Question: 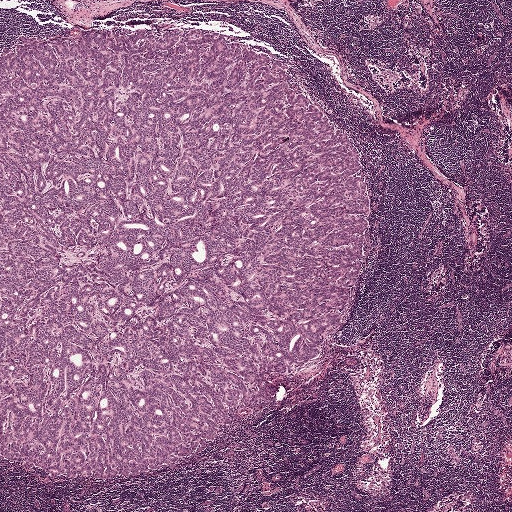
This is a crop of a whole-slide image: an H&E-stained breast-cancer sentinel lymph node section at roughly 2.5× magnification (the crop spans about 2.0 mm).
Estimate the proportion of this field that is metastatic tumour.

Choices:
 (A) about 25% to 45%
 (B) about 5% or less
 (C) about 50% or more
 (D) about 10% to 20%
 (E) none: no tumour is outlined

Answer: (C) about 50% or more
About 55% of the field is tumour.
Tumour region outline (a closed clockwise path, crop pixels): (196, 26), (276, 59), (355, 142), (368, 185), (370, 246), (332, 337), (275, 377), (268, 405), (243, 404), (212, 445), (135, 478), (67, 481), (0, 454), (0, 51), (20, 35).